Image:
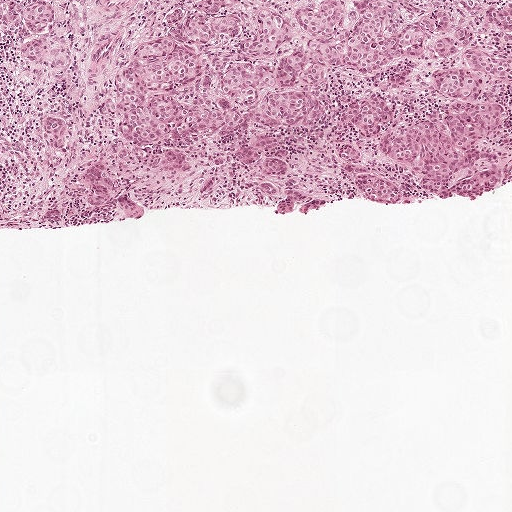
H&E-stained section of a sentinel lymph node (breast cancer), from a whole-slide image, viewed at about 5×: the field is about 1 mm across.
Question:
Describe where the metastatic carcinoma lies in this crop.
Answer:
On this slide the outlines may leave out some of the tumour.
Boundaries of three metastatic tumour regions, simplified and listed clockwise, largest first: region 1: (156, 36), (197, 48), (206, 59), (206, 70), (200, 79), (181, 87), (176, 98), (182, 102), (232, 99), (242, 114), (241, 126), (228, 135), (211, 138), (140, 139), (126, 136), (119, 126), (111, 78), (120, 63), (143, 43); region 2: (473, 47), (502, 54), (511, 53), (511, 94), (499, 86), (474, 77), (466, 71), (460, 63), (461, 56); region 3: (196, 0), (240, 0), (239, 6), (231, 14), (211, 13), (202, 8).
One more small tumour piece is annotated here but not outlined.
About 5% of the image area is annotated as tumour.